Question: 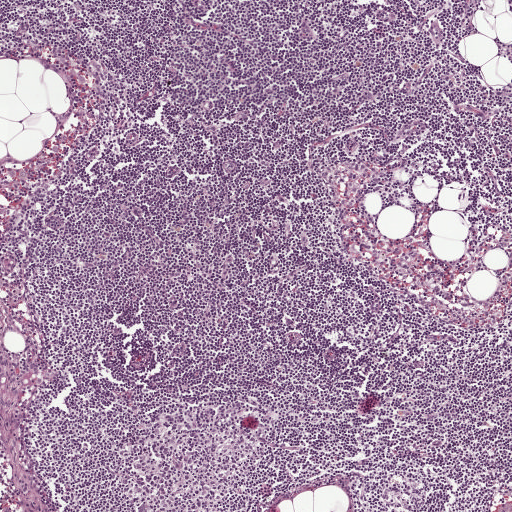
Which magnification is this H&E lymph node field most likely shown at?

Choices:
 (A) about 2.5×
 (B) about 20×
 (C) about 5×
 (D) about 40×
 (E) about 10×

Answer: (C) about 5×
Lymph node section stained with H&E, from a whole-slide image of a breast-cancer sentinel node. Magnification about 5×, about 1 mm across the frame.